Image:
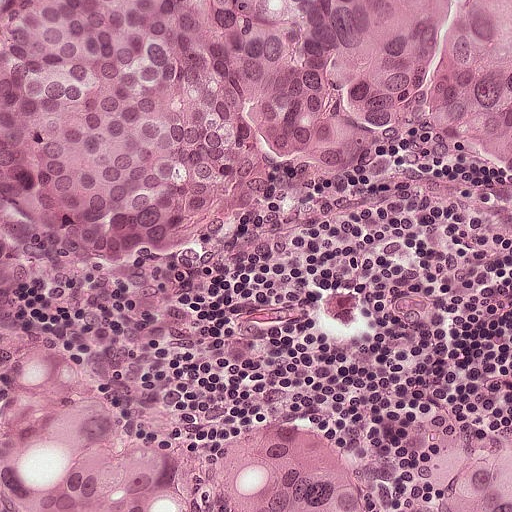
This is a crop of a whole-slide image: an H&E-stained breast-cancer sentinel lymph node section at roughly 20× magnification (the crop spans about 0.25 mm).
Question:
Trace the edge of each tumour region in this crop, as (x, y) pixel points.
Answer:
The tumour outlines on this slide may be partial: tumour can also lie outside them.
Outlines of two tumour regions, largest first (closed clockwise paths, crop pixels): region 1: (0, 0), (511, 0), (511, 173), (475, 154), (446, 163), (400, 154), (348, 178), (302, 181), (178, 262), (24, 287), (16, 300), (100, 402), (148, 439), (196, 456), (241, 425), (294, 420), (358, 458), (384, 510), (0, 511); region 2: (455, 444), (497, 450), (511, 448), (511, 511), (438, 511), (429, 466), (434, 458).
About 60% of the image area is annotated as tumour.